H&E-stained section of a sentinel lymph node (breast cancer), from a whole-slide image, viewed at about 5×: the field is about 0.93 mm across.
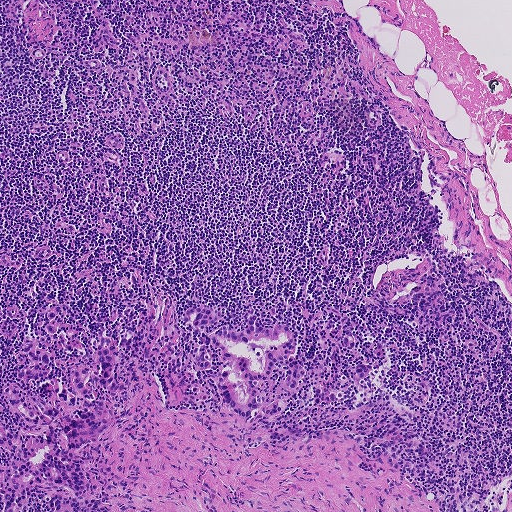
Outlines of four tumour regions, largest first (closed clockwise paths, crop pixels): region 1: (60, 298), (73, 306), (65, 321), (90, 337), (105, 322), (116, 337), (132, 334), (133, 348), (115, 369), (129, 395), (108, 398), (115, 423), (80, 448), (103, 443), (89, 466), (105, 474), (114, 508), (47, 511), (34, 488), (26, 511), (0, 511), (0, 461), (7, 464), (10, 456), (0, 446), (0, 424), (22, 427), (5, 397), (5, 380), (38, 394), (46, 395), (49, 387), (12, 369), (24, 337), (48, 346), (52, 372), (69, 387), (75, 355), (45, 326), (48, 310); region 2: (195, 302), (215, 309), (217, 320), (205, 329), (226, 325), (247, 328), (256, 311), (271, 327), (280, 322), (291, 325), (298, 334), (293, 355), (309, 368), (281, 414), (287, 417), (307, 407), (321, 379), (332, 380), (366, 360), (374, 340), (383, 345), (385, 355), (382, 362), (371, 360), (371, 372), (362, 378), (350, 378), (342, 386), (344, 396), (315, 411), (296, 437), (275, 440), (223, 403), (212, 384), (185, 367), (183, 349), (193, 346), (194, 335), (180, 318); region 3: (346, 330), (351, 330), (356, 341), (356, 348), (350, 350), (344, 347), (340, 342), (341, 335); region 4: (4, 320), (14, 323), (14, 328), (12, 334), (6, 335), (0, 331), (0, 324).
About 10% of this field is tumour.